Question: 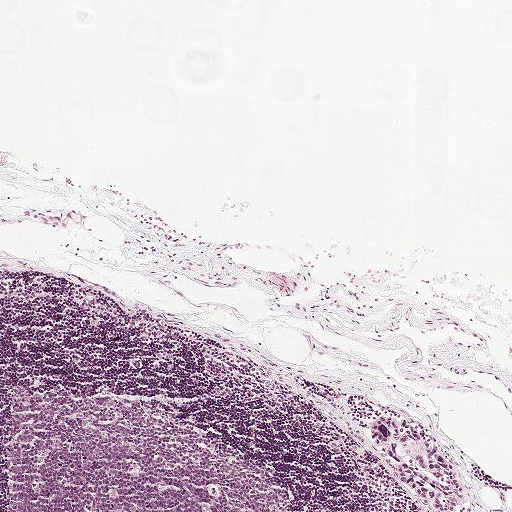
A 1-mm field of an H&E-stained sentinel lymph node from a breast-cancer patient (whole-slide image), shown at about 5×.
Estimate the proportion of this field that is metastatic tumour.

Choices:
 (A) about 50% or more
 (B) none: no tumour is outlined
 (C) about 10% to 20%
 (D) about 5% or less
 (E) about 25% to 45%

Answer: (D) about 5% or less
Under 5% of the field is tumour.
One metastatic tumour region; its boundary, reduced to 15 corners and listed clockwise: (379, 416), (386, 416), (418, 428), (436, 444), (445, 458), (455, 464), (465, 494), (462, 511), (435, 511), (426, 507), (404, 484), (394, 462), (383, 455), (370, 430), (370, 425).